Question: 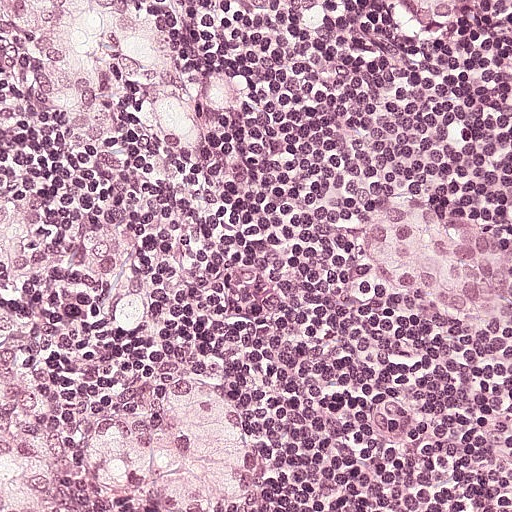
This is a crop of a whole-slide image: an H&E-stained breast-cancer sentinel lymph node section at roughly 20× magnification (the crop spans about 0.25 mm).
About how much of this crop is taken up by metastatic carcinoma?

Choices:
 (A) about 10% to 20%
 (B) about 5% or less
 (C) about 25% to 45%
 (D) none: no tumour is outlined
 (E) about 50% or more

Answer: (C) about 25% to 45%
About 30% of the field is tumour.
Seven metastatic tumour regions, each outlined as a closed clockwise path in crop pixels (x, y), largest first: region 1: (0, 0), (138, 2), (190, 52), (243, 82), (249, 105), (234, 132), (202, 114), (179, 168), (168, 168), (152, 150), (52, 148), (29, 136), (27, 76), (4, 36); region 2: (172, 373), (220, 373), (234, 396), (251, 450), (250, 476), (232, 505), (224, 511), (155, 511), (102, 486), (84, 444), (84, 410), (127, 405); region 3: (402, 188), (491, 238), (508, 264), (504, 334), (452, 330), (382, 279), (358, 257), (356, 207); region 4: (0, 222), (11, 255), (6, 310), (27, 357), (40, 376), (50, 402), (69, 489), (69, 511), (0, 511); region 5: (468, 0), (463, 14), (458, 18), (441, 30), (432, 31), (420, 31), (408, 29), (400, 20), (390, 12), (386, 1); region 6: (211, 0), (303, 0), (288, 18), (282, 20), (268, 20), (248, 12), (243, 12), (243, 10), (220, 5); region 7: (511, 73), (511, 119), (510, 118), (510, 117), (508, 117), (508, 114), (507, 114), (507, 111), (505, 110), (505, 107), (504, 107), (504, 105), (502, 105), (502, 100), (501, 99), (501, 96), (502, 92), (502, 86), (504, 86), (504, 84), (506, 82), (506, 80), (507, 78), (508, 78), (510, 75).